Question: 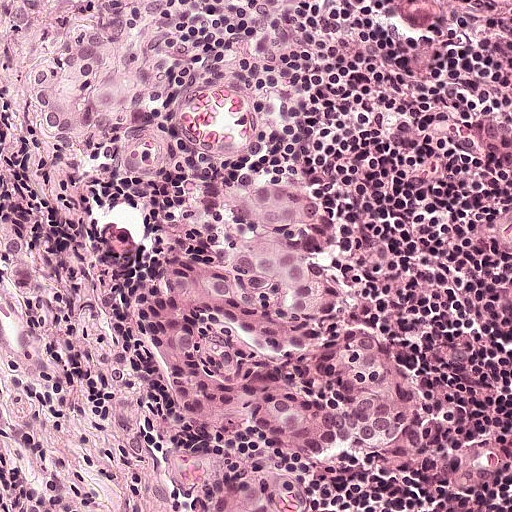
H&E-stained section of a sentinel lymph node (breast cancer), from a whole-slide image, viewed at about 20×: the field is about 0.25 mm across.
What fraction of the image area is metastatic tumour?

Choices:
 (A) about 50% or more
 (B) about 10% to 20%
 (C) about 5% or less
 (D) none: no tumour is outlined
 (E) about 25% to 45%

Answer: (A) about 50% or more
About 60% of the field is tumour.
Outlines of two tumour regions, largest first (closed clockwise paths, crop pixels): region 1: (0, 0), (267, 0), (196, 41), (173, 91), (181, 122), (193, 146), (228, 170), (362, 218), (360, 288), (404, 378), (402, 429), (350, 471), (323, 474), (232, 428), (236, 460), (250, 456), (284, 483), (311, 484), (307, 511), (0, 507); region 2: (439, 0), (511, 0), (511, 14), (486, 18), (464, 18).